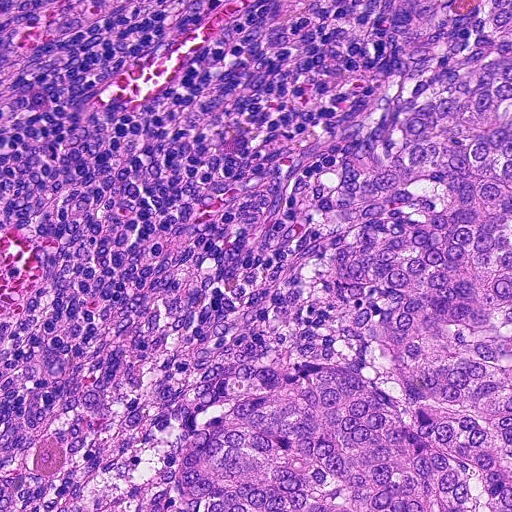
Lymph node section stained with H&E, from a whole-slide image of a breast-cancer sentinel node. Magnification about 20×, about 0.23 mm across the frame.
Metastatic tumour outline, simplified to 13 points and listed clockwise in crop pixels (x, y): (486, 0), (511, 0), (511, 511), (100, 511), (146, 454), (228, 397), (344, 358), (390, 390), (374, 346), (304, 273), (325, 231), (307, 211), (310, 180).
About 40% of this field is tumour.